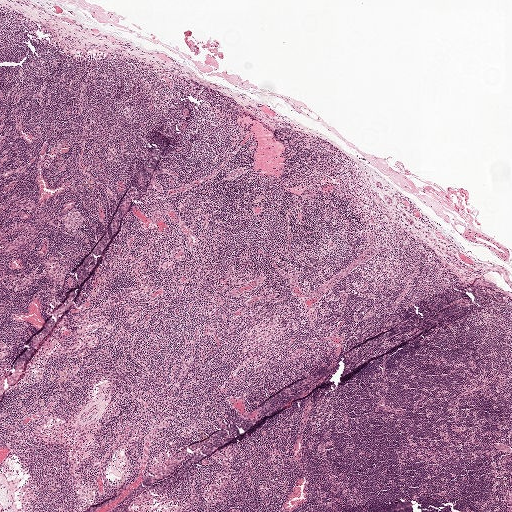
This is a crop of a whole-slide image: an H&E-stained breast-cancer sentinel lymph node section at roughly 2.5× magnification (the crop spans about 2.0 mm).
Tumour region outline (a closed clockwise path, crop pixels): (495, 443), (503, 443), (509, 445), (511, 448), (510, 454), (505, 454), (498, 451), (492, 446).
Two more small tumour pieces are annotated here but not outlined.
Tumour covers under 5% of the frame.